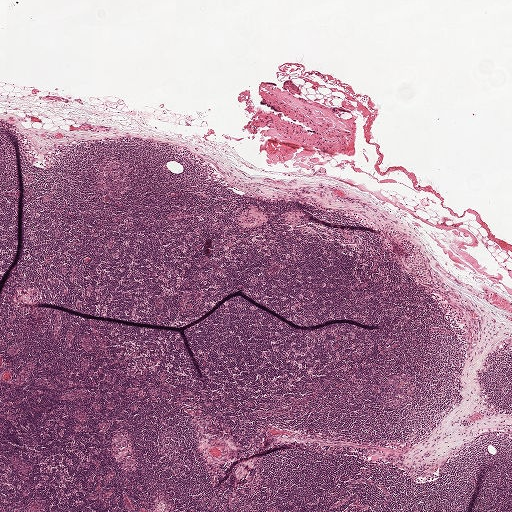
Lymph node section stained with H&E, from a whole-slide image of a breast-cancer sentinel node. Magnification about 2.5×, about 2.0 mm across the frame.
Tumour region outline (a closed clockwise path, crop pixels): (388, 225), (393, 227), (425, 255), (433, 274), (434, 286), (433, 289), (421, 286), (412, 272), (406, 268), (400, 247), (391, 238), (385, 226).
Under 5% of this field is tumour.